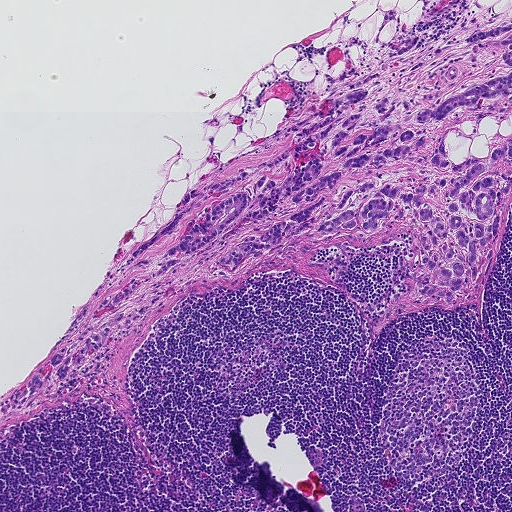
Lymph node section stained with H&E, from a whole-slide image of a breast-cancer sentinel node. Magnification about 5×, about 0.93 mm across the frame.
Metastatic tumour is annotated in this field.
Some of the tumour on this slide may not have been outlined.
Metastatic tumour outline, simplified to 24 points and listed clockwise in crop pixels (x, y): (415, 0), (511, 0), (511, 201), (488, 282), (466, 307), (404, 308), (410, 272), (394, 243), (349, 267), (349, 300), (280, 264), (194, 282), (69, 392), (0, 420), (0, 397), (188, 190), (285, 149), (290, 120), (375, 59), (394, 31), (387, 24), (373, 47), (385, 7), (412, 24).
The annotated tumour makes up about 30% of the crop.